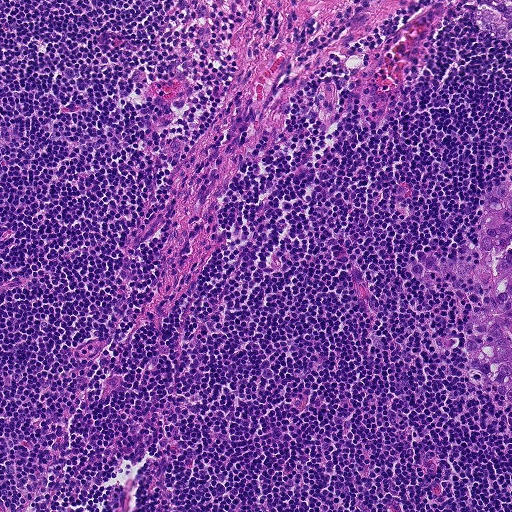
This is a crop of a whole-slide image: an H&E-stained breast-cancer sentinel lymph node section at roughly 10× magnification (the crop spans about 0.46 mm).
Question: Show where the tumour is in this image.
Answer: Three metastatic tumour regions, each outlined as a closed clockwise path in crop pixels (x, y), largest first: region 1: (511, 168), (511, 412), (492, 390), (465, 377), (465, 331), (469, 316), (480, 305), (481, 282), (475, 276), (415, 279), (407, 268), (422, 250), (435, 259), (452, 256), (479, 263), (478, 206), (483, 196), (508, 178); region 2: (474, 0), (511, 0), (511, 42), (480, 33), (468, 19); region 3: (502, 137), (511, 138), (511, 161), (507, 151).
About 5% of this field is tumour.

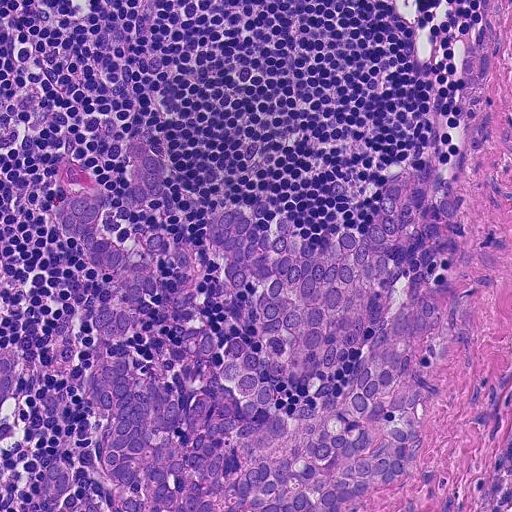
This is a crop of a whole-slide image: an H&E-stained breast-cancer sentinel lymph node section at roughly 20× magnification (the crop spans about 0.23 mm).
Question: Show where the tumour is in this image.
Answer: Tumour region outline (a closed clockwise path, crop pixels): (129, 140), (150, 140), (196, 254), (211, 334), (238, 334), (262, 359), (252, 294), (207, 254), (216, 212), (274, 208), (318, 251), (370, 216), (408, 162), (428, 152), (442, 168), (466, 226), (454, 334), (421, 410), (420, 454), (354, 504), (45, 511), (45, 470), (84, 419), (96, 339), (88, 320), (72, 362), (31, 364), (0, 419), (0, 353), (68, 316), (103, 273), (51, 212), (66, 176), (105, 186), (100, 226), (126, 258), (165, 226), (166, 206), (134, 202), (127, 182).
Tumour covers about 40% of the frame.

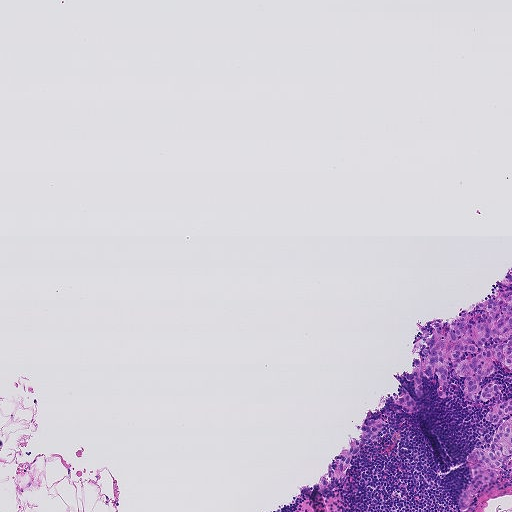
H&E-stained section of a sentinel lymph node (breast cancer), from a whole-slide image, viewed at about 5×: the field is about 0.93 mm across.
Question: Show where the tumour is in this image.
Answer: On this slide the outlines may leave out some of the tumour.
Boundaries of three metastatic tumour regions, simplified and listed clockwise, largest first: region 1: (511, 264), (511, 369), (494, 362), (493, 372), (477, 383), (479, 388), (490, 382), (499, 384), (501, 393), (484, 401), (479, 392), (469, 403), (462, 396), (465, 377), (458, 378), (452, 370), (453, 360), (445, 396), (436, 393), (434, 374), (423, 378), (416, 413), (390, 403), (401, 397), (402, 385), (416, 400), (403, 370), (409, 373), (413, 357), (422, 362), (416, 342), (421, 334), (434, 320), (453, 323), (464, 308), (490, 296); region 2: (511, 399), (511, 455), (504, 464), (495, 481), (479, 492), (469, 509), (460, 510), (458, 501), (472, 476), (465, 458), (470, 449), (479, 447), (488, 449), (502, 419), (498, 425), (488, 425), (484, 416), (488, 408), (505, 400); region 3: (379, 418), (384, 423), (378, 437), (365, 442), (359, 451), (353, 455), (346, 471), (345, 479), (339, 480), (333, 478), (339, 464), (345, 459), (333, 457), (340, 450), (348, 449), (350, 445), (348, 441), (354, 438), (358, 440), (360, 427), (365, 421).
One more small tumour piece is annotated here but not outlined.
The annotated tumour makes up about 5% of the crop.

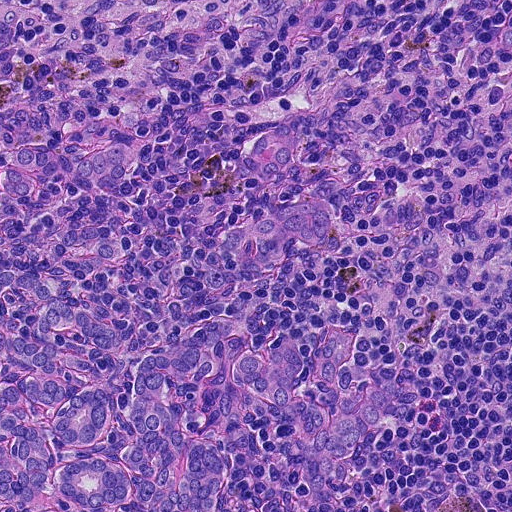
This is a crop of a whole-slide image: an H&E-stained breast-cancer sentinel lymph node section at roughly 20× magnification (the crop spans about 0.23 mm).
Question: Show where the tumour is in this image.
Answer: Outlines of four tumour regions, largest first (closed clockwise paths, crop pixels): region 1: (0, 249), (74, 290), (144, 352), (211, 315), (230, 314), (263, 354), (298, 340), (304, 360), (330, 334), (344, 344), (343, 369), (358, 334), (376, 337), (419, 400), (408, 414), (346, 455), (322, 500), (306, 490), (290, 420), (235, 424), (222, 436), (232, 473), (224, 510), (0, 511); region 2: (274, 122), (294, 125), (298, 144), (295, 164), (272, 199), (274, 208), (313, 202), (332, 210), (332, 230), (318, 244), (299, 238), (278, 262), (240, 282), (222, 286), (201, 284), (204, 264), (215, 244), (228, 230), (264, 212), (266, 194), (248, 186), (240, 168), (258, 132); region 3: (106, 139), (126, 139), (140, 152), (134, 170), (100, 186), (64, 181), (32, 203), (0, 212), (0, 167), (10, 148), (50, 146), (71, 152), (90, 149); region 4: (276, 502), (294, 505), (305, 511), (258, 511).
Tumour covers about 30% of the frame.